This is a crop of a whole-slide image: an H&E-stained breast-cancer sentinel lymph node section at roughly 20× magnification (the crop spans about 0.25 mm).
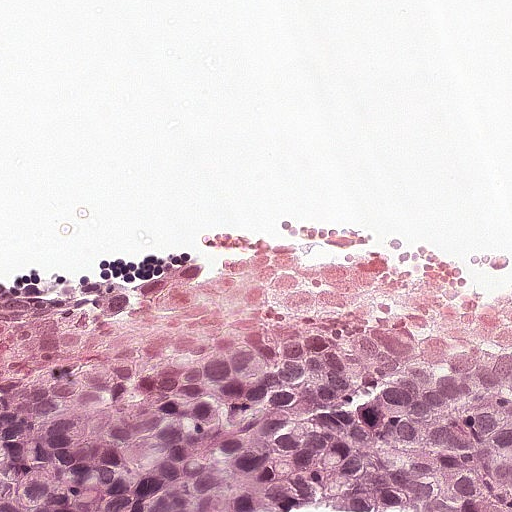
Metastatic tumour is annotated in this field.
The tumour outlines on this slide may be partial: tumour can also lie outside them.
Metastatic tumour outline, simplified to 7 points and listed clockwise in crop pixels (x, y): (355, 256), (422, 268), (511, 317), (511, 511), (0, 511), (0, 298), (130, 262).
About 45% of the image area is annotated as tumour.